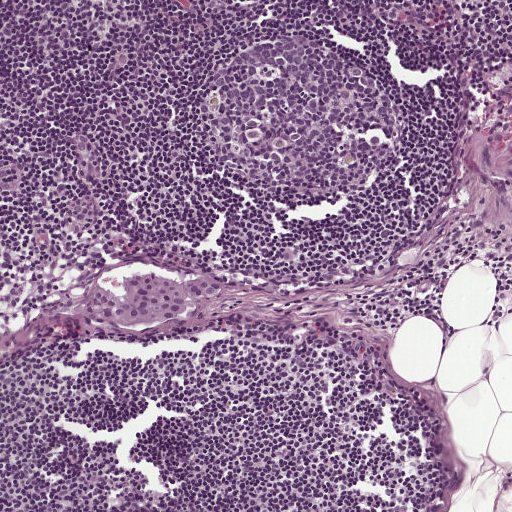
A 0.5-mm field of an H&E-stained sentinel lymph node from a breast-cancer patient (whole-slide image), shown at about 10×.
One metastatic tumour region; its boundary, reduced to 21 corners and listed clockwise: (152, 272), (182, 280), (204, 276), (217, 280), (224, 286), (216, 298), (200, 302), (196, 308), (189, 309), (185, 316), (170, 320), (128, 326), (106, 324), (72, 314), (73, 310), (82, 296), (94, 285), (100, 282), (121, 294), (122, 280), (127, 275).
The annotated tumour makes up under 5% of the crop.